Image:
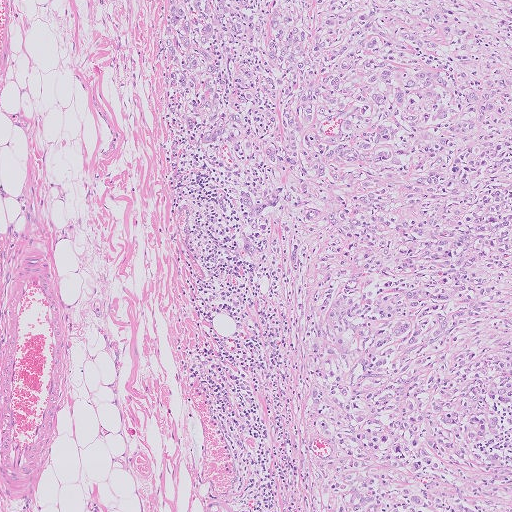
A 1.0-mm field of an H&E-stained sentinel lymph node from a breast-cancer patient (whole-slide image), shown at about 5×.
Question:
Describe where the metastatic carcinoma lies in this crop.
Answer:
Metastatic tumour outline, simplified to 7 points and listed clockwise in crop pixels (x, y): (511, 0), (511, 511), (277, 511), (236, 307), (228, 206), (184, 150), (159, 2).
About 55% of this field is tumour.